H&E-stained section of a sentinel lymph node (breast cancer), from a whole-slide image, viewed at about 2.5×: the field is about 2.0 mm across.
Image:
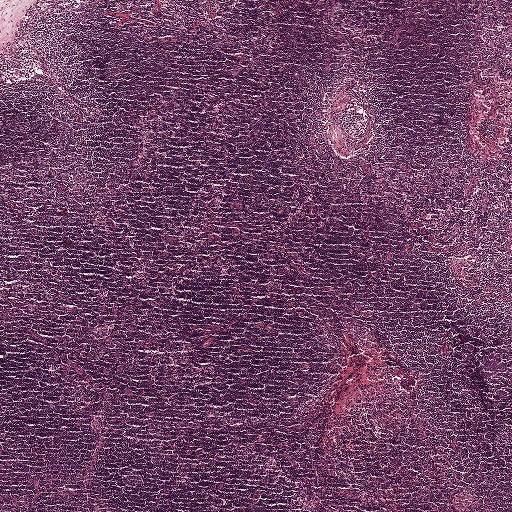
Question:
Does this lymph node field contain metastatic tumour?
Answer:
No, this field holds no outlined metastasis.